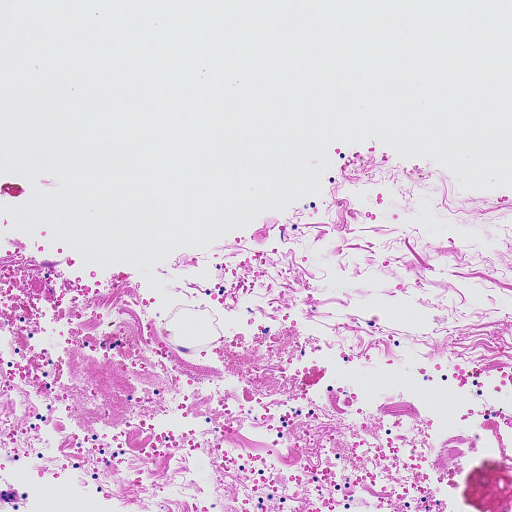
Lymph node section stained with H&E, from a whole-slide image of a breast-cancer sentinel node. Magnification about 10×, about 0.46 mm across the frame.